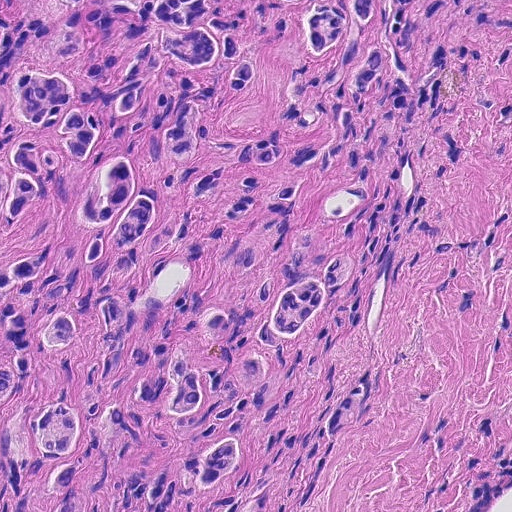
H&E-stained section of a sentinel lymph node (breast cancer), from a whole-slide image, viewed at about 20×: the field is about 0.23 mm across.
Metastatic tumour outline, simplified to 8 points and listed clockwise in crop pixels (x, y): (0, 0), (488, 0), (456, 42), (402, 170), (374, 412), (342, 437), (305, 511), (0, 511).
About 75% of the image area is annotated as tumour.